Image:
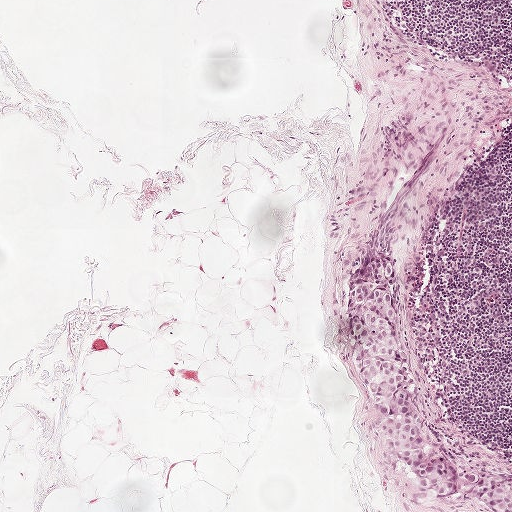
Lymph node section stained with H&E, from a whole-slide image of a breast-cancer sentinel node. Magnification about 5×, about 1 mm across the frame.
Question:
Is any metastatic breast cancer visible in this crop?
Answer:
Yes.
Tumour region outline (a closed clockwise path, crop pixels): (368, 255), (396, 259), (392, 270), (403, 287), (407, 364), (441, 441), (461, 466), (511, 481), (511, 511), (458, 504), (401, 478), (388, 465), (378, 413), (354, 381), (348, 334), (351, 283).
The annotated tumour makes up about 5% of the crop.